Question: 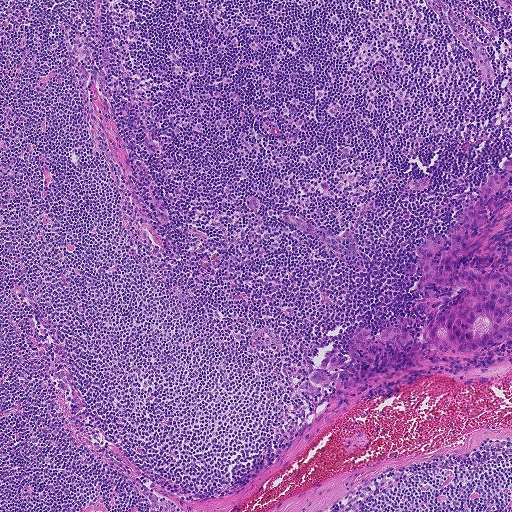
This is a crop of a whole-slide image: an H&E-stained breast-cancer sentinel lymph node section at roughly 5× magnification (the crop spans about 0.93 mm).
What fraction of the image area is metastatic tumour?

Choices:
 (A) about 10% to 20%
 (B) about 25% to 45%
 (C) about 50% or more
 (D) about 5% or less
 (E) none: no tumour is outlined

Answer: (D) about 5% or less
About 5% of the field is tumour.
Boundaries of two metastatic tumour regions, simplified and listed clockwise, largest first: region 1: (511, 157), (507, 192), (488, 202), (490, 217), (482, 230), (488, 235), (486, 242), (460, 266), (482, 275), (511, 271), (511, 292), (508, 294), (511, 297), (511, 337), (462, 356), (439, 353), (426, 345), (430, 324), (460, 291), (432, 284), (441, 305), (429, 313), (422, 311), (428, 289), (416, 282), (420, 276), (420, 247), (429, 235), (444, 234), (450, 226), (460, 223), (455, 215), (472, 205), (486, 179), (494, 173), (503, 177), (509, 170), (502, 169), (503, 162); region 2: (398, 316), (410, 317), (416, 322), (409, 326), (408, 330), (411, 342), (403, 344), (390, 341), (386, 343), (374, 355), (374, 363), (370, 365), (354, 362), (351, 359), (341, 366), (359, 378), (360, 387), (357, 390), (348, 390), (340, 388), (334, 382), (321, 384), (309, 378), (310, 374), (318, 372), (330, 373), (322, 370), (319, 367), (320, 362), (326, 356), (334, 353), (346, 356), (356, 329), (372, 326), (372, 335), (367, 338), (375, 340), (383, 327), (398, 327).